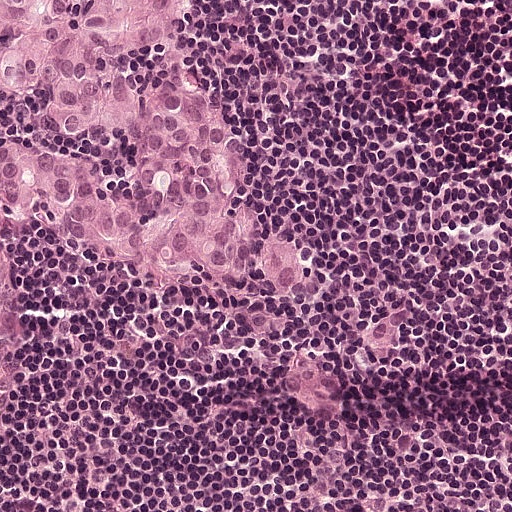
A 0.25-mm field of an H&E-stained sentinel lymph node from a breast-cancer patient (whole-slide image), shown at about 20×.
Question: Show where the tumour is in this image.
Answer: Metastatic tumour outline, simplified to 15 points and listed clockwise in crop pixels (x, y): (0, 0), (177, 0), (163, 24), (170, 64), (218, 122), (264, 217), (326, 272), (328, 304), (204, 294), (96, 234), (64, 232), (44, 276), (42, 334), (24, 365), (0, 374).
The annotated tumour makes up about 25% of the crop.